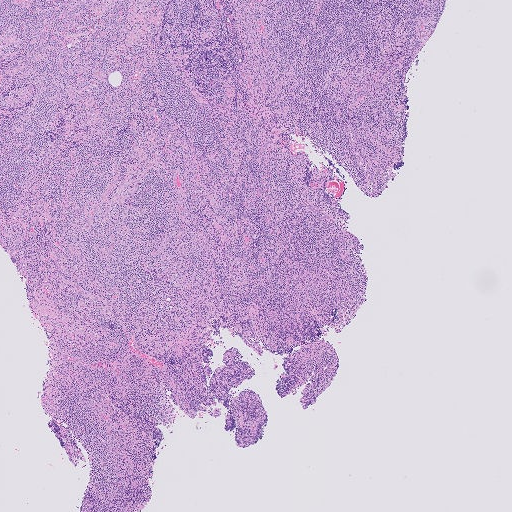
A 2.0-mm field of an H&E-stained sentinel lymph node from a breast-cancer patient (whole-slide image), shown at about 2.5×.